Question: 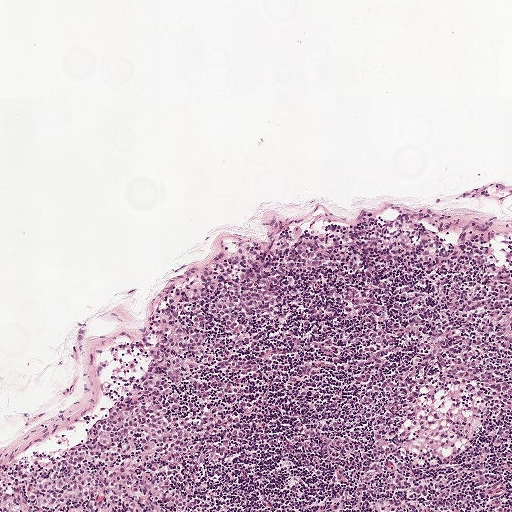
H&E-stained section of a sentinel lymph node (breast cancer), from a whole-slide image, viewed at about 5×: the field is about 1 mm across.
What fraction of the image area is metastatic tumour?

Choices:
 (A) about 25% to 45%
 (B) about 50% or more
 (C) none: no tumour is outlined
 (D) about 5% or less
 (E) about 10% to 20%

Answer: (E) about 10% to 20%
About 15% of the field is tumour.
Boundaries of two metastatic tumour regions, simplified and listed clockwise, largest first: region 1: (300, 232), (340, 234), (347, 254), (342, 266), (279, 293), (276, 324), (254, 346), (261, 377), (250, 391), (246, 433), (200, 481), (197, 511), (32, 509), (8, 497), (6, 478), (47, 465), (100, 417), (136, 372), (155, 312), (198, 256); region 2: (511, 292), (511, 331), (504, 330), (496, 326), (491, 317), (491, 309), (493, 306).